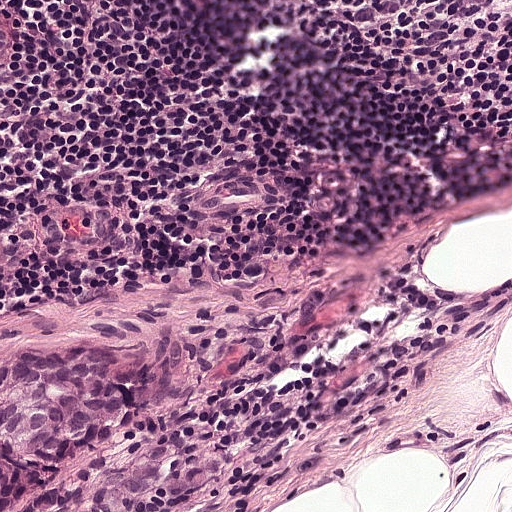
This is a crop of a whole-slide image: an H&E-stained breast-cancer sentinel lymph node section at roughly 20× magnification (the crop spans about 0.25 mm).
Question: Outline the metastatic carcinoma in this image, as closed paths of (x, y) pixel coordinates.
Answer: The outlined metastatic tumour's edge, as a closed clockwise path of 8 points: (59, 344), (109, 348), (142, 360), (167, 439), (146, 491), (121, 511), (0, 511), (0, 363).
About 10% of the image area is annotated as tumour.